H&E-stained section of a sentinel lymph node (breast cancer), from a whole-slide image, viewed at about 2.5×: the field is about 2.0 mm across.
Question: 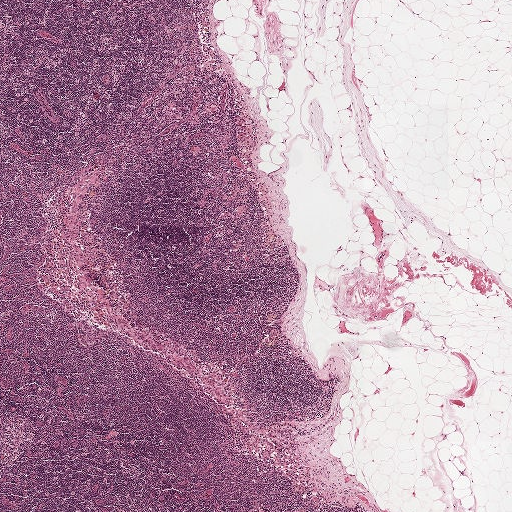
About how much of this crop is taken up by metastatic carcinoma?

Choices:
 (A) about 50% or more
 (B) about 25% to 45%
 (C) about 10% to 20%
 (D) none: no tumour is outlined
 (E) about 5% or less

Answer: (E) about 5% or less
Under 5% of the field is tumour.
Metastatic tumour outline, simplified to 9 points and listed clockwise in crop pixels (x, y): (238, 129), (244, 129), (249, 131), (254, 140), (254, 146), (250, 151), (241, 150), (237, 145), (239, 140).